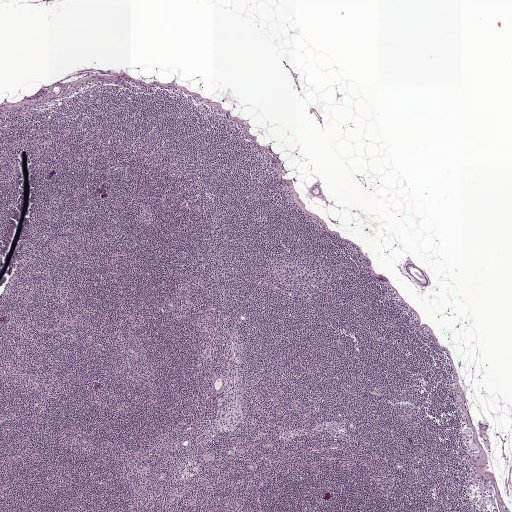
A 2.0-mm field of an H&E-stained sentinel lymph node from a breast-cancer patient (whole-slide image), shown at about 2.5×.